Image:
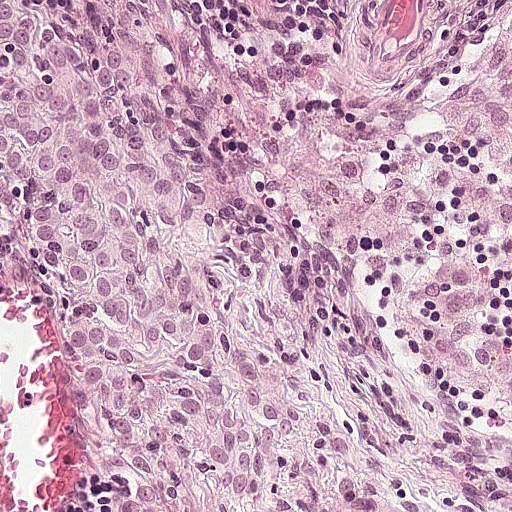
A 0.25-mm field of an H&E-stained sentinel lymph node from a breast-cancer patient (whole-slide image), shown at about 20×.
Question:
Does this lymph node field contain metastatic tumour?
Answer:
Yes.
One metastatic tumour region; its boundary, reduced to 20 corners and listed clockwise: (0, 0), (50, 0), (72, 30), (108, 38), (172, 92), (214, 172), (226, 264), (261, 352), (292, 390), (313, 392), (304, 434), (280, 443), (265, 505), (237, 511), (204, 485), (178, 511), (111, 511), (92, 485), (76, 301), (0, 240).
The annotated tumour makes up about 35% of the crop.